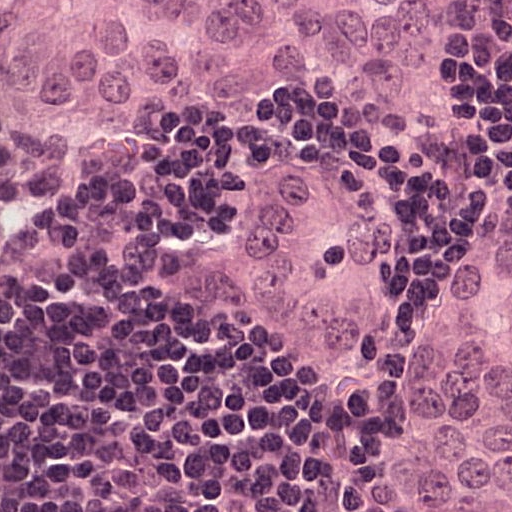
This is a crop of a whole-slide image: an H&E-stained breast-cancer sentinel lymph node section at roughly 40× magnification (the crop spans about 0.12 mm).
Question: Which parts of this field are metastatic tumour?
Answer: Two metastatic tumour regions, each outlined as a closed clockwise path in crop pixels (x, y), largest first: region 1: (0, 0), (511, 0), (511, 39), (473, 59), (457, 134), (438, 150), (379, 141), (316, 89), (285, 91), (251, 131), (204, 127), (142, 144), (61, 142), (6, 111); region 2: (332, 162), (393, 217), (407, 248), (393, 287), (401, 336), (418, 328), (436, 275), (456, 252), (475, 240), (511, 244), (511, 511), (407, 507), (383, 472), (389, 395), (232, 342), (236, 279), (222, 220), (240, 187), (293, 164).
About 45% of the image area is annotated as tumour.